H&E-stained section of a sentinel lymph node (breast cancer), from a whole-slide image, viewed at about 20×: the field is about 0.25 mm across.
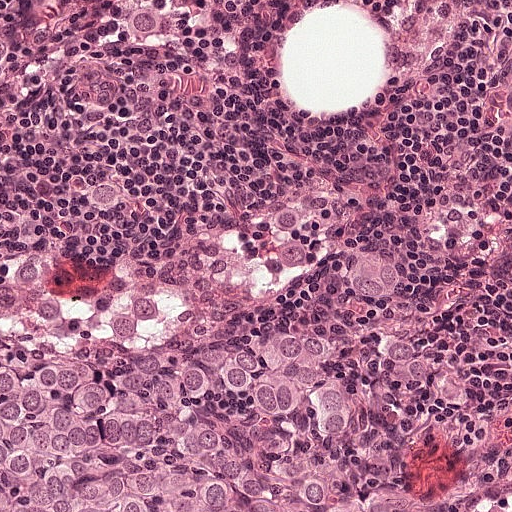
Two metastatic tumour regions, each outlined as a closed clockwise path in crop pixels (x, y), largest first: region 1: (384, 249), (427, 307), (442, 378), (397, 394), (368, 424), (361, 456), (386, 494), (427, 510), (0, 511), (0, 338), (72, 357), (197, 351), (314, 298), (344, 254); region 2: (506, 492), (511, 492), (511, 511), (463, 511), (464, 510), (464, 508), (474, 507), (474, 506), (480, 504), (484, 501), (488, 501), (491, 499), (492, 499), (496, 496), (498, 494), (502, 494).
Tumour covers about 30% of the frame.